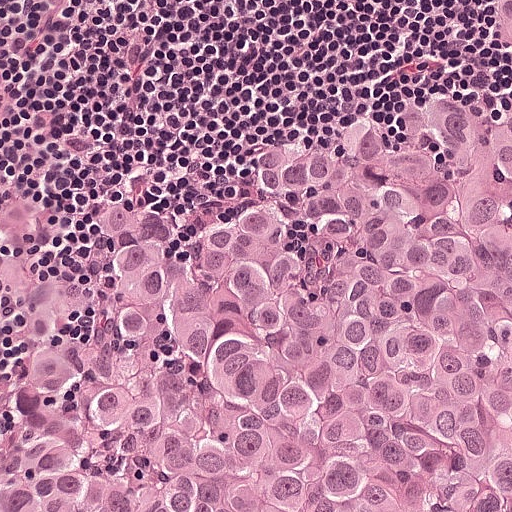
Lymph node section stained with H&E, from a whole-slide image of a breast-cancer sentinel node. Magnification about 20×, about 0.25 mm across the frame.
The outlined metastatic tumour's edge, as a closed clockwise path of 8 points: (511, 67), (511, 511), (0, 511), (0, 316), (18, 316), (65, 275), (86, 275), (249, 146).
Tumour covers about 65% of the frame.